Image:
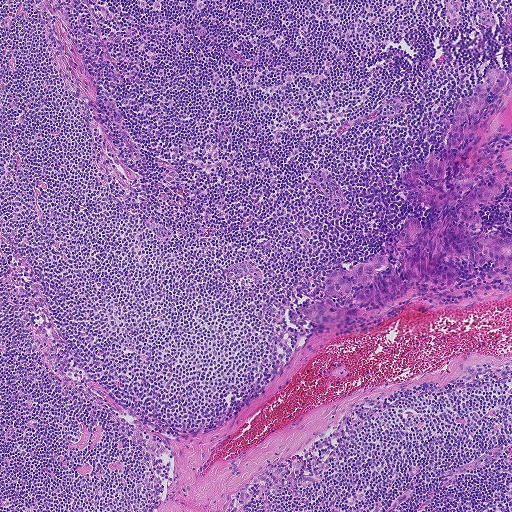
Lymph node section stained with H&E, from a whole-slide image of a breast-cancer sentinel node. Magnification about 5×, about 0.93 mm across the frame.
Question:
Is there metastatic carcinoma in this field?
Answer:
Yes.
Tumour region outline (a closed clockwise path, crop pixels): (487, 71), (505, 72), (508, 108), (480, 149), (491, 162), (455, 183), (460, 201), (501, 178), (499, 197), (460, 229), (511, 243), (511, 261), (441, 254), (460, 280), (395, 273), (402, 284), (359, 306), (384, 305), (374, 316), (306, 320), (300, 308), (325, 297), (329, 273), (408, 248), (397, 243), (411, 216), (424, 229), (435, 220), (446, 203), (421, 204), (425, 189), (400, 174), (418, 162), (423, 179), (438, 181), (425, 160), (473, 136), (443, 146), (457, 102).
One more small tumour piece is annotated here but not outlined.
The annotated tumour makes up about 5% of the crop.